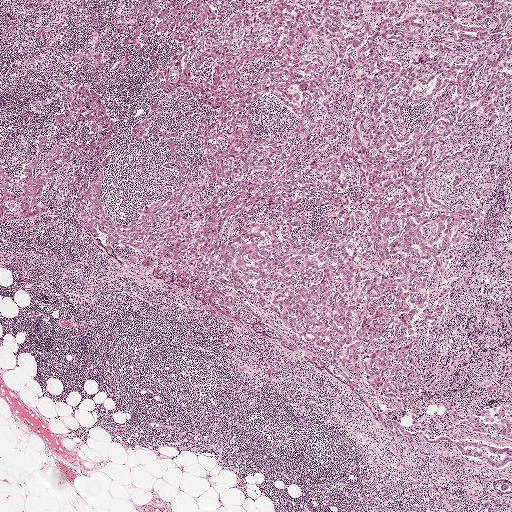
Lymph node section stained with H&E, from a whole-slide image of a breast-cancer sentinel node. Magnification about 2.5×, about 2.0 mm across the frame.
Metastatic tumour is annotated in this field.
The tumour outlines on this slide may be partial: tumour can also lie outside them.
Tumour region outline (a closed clockwise path, crop pixels): (374, 114), (404, 131), (418, 126), (414, 158), (430, 147), (433, 158), (450, 155), (430, 188), (449, 205), (452, 225), (442, 261), (450, 290), (444, 316), (410, 350), (336, 364), (221, 284), (198, 257), (206, 206), (336, 158), (356, 116).
The annotated tumour makes up about 15% of the crop.